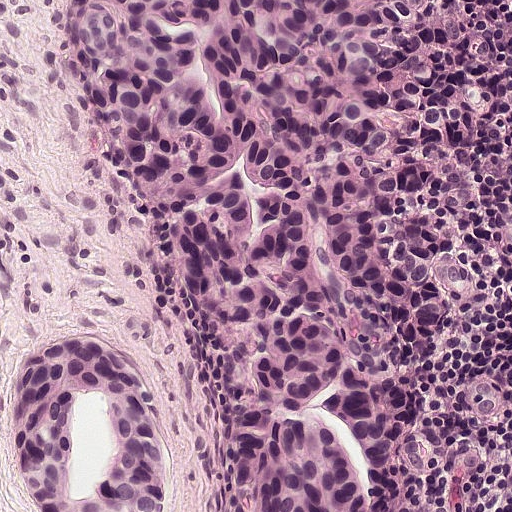
H&E-stained section of a sentinel lymph node (breast cancer), from a whole-slide image, viewed at about 20×: the field is about 0.25 mm across.
Outlines of two tumour regions, largest first (closed clockwise paths, crop pixels): region 1: (500, 2), (511, 17), (511, 296), (470, 312), (449, 360), (459, 416), (486, 447), (468, 511), (237, 511), (232, 392), (106, 168), (60, 4); region 2: (86, 340), (124, 352), (156, 388), (175, 462), (172, 511), (28, 511), (12, 457), (8, 396), (22, 362), (63, 342).
Region 2 encloses a non-tumour hole of about 20% of its area.
About 75% of this field is tumour.